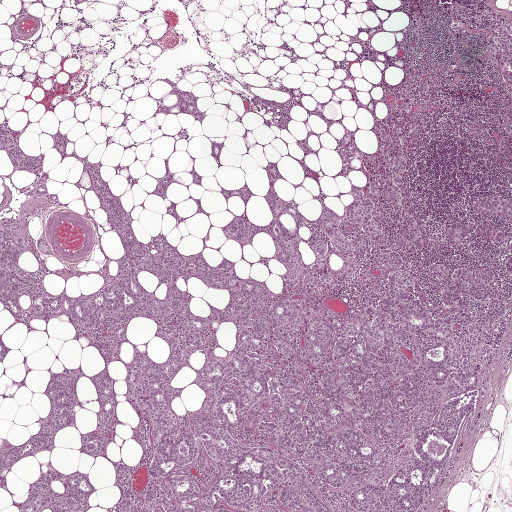
Lymph node section stained with H&E, from a whole-slide image of a breast-cancer sentinel node. Magnification about 2.5×, about 2.0 mm across the frame.
Question: Where is the metastatic tumour in this field?
Answer: Eight metastatic tumour regions, each outlined as a closed clockwise path in crop pixels (x, y), largest first: region 1: (500, 26), (504, 27), (511, 36), (511, 61), (508, 68), (511, 73), (511, 82), (504, 80), (501, 75), (507, 67), (500, 64), (495, 58), (487, 42), (490, 32); region 2: (167, 78), (176, 83), (181, 91), (191, 91), (198, 97), (197, 103), (200, 112), (205, 116), (202, 122), (196, 118), (196, 115), (157, 113), (156, 109), (177, 104), (180, 98), (171, 95), (173, 88), (161, 80); region 3: (0, 128), (13, 139), (23, 152), (42, 163), (34, 171), (18, 171), (14, 167), (6, 152), (0, 149); region 4: (345, 131), (351, 133), (357, 148), (364, 153), (364, 157), (361, 160), (355, 158), (351, 163), (350, 169), (346, 174), (342, 172), (342, 160), (338, 149), (338, 142); region 5: (167, 162), (174, 177), (171, 185), (166, 191), (166, 196), (175, 204), (177, 218), (167, 212), (171, 205), (164, 197), (156, 195), (147, 195), (153, 192), (156, 188), (158, 183), (155, 178), (163, 177), (166, 173), (164, 165); region 6: (245, 186), (249, 191), (254, 195), (245, 202), (239, 195), (235, 194), (226, 198), (222, 193), (224, 190), (230, 190), (237, 190), (238, 188); region 7: (211, 141), (223, 142), (221, 163), (218, 165), (212, 154); region 8: (511, 252), (511, 276), (507, 272), (504, 266), (505, 259), (509, 254).
One more annotated tumour region covers about 40% of the frame and lies mostly in its bottom half.
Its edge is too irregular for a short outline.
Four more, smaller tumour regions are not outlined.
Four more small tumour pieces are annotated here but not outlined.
About 40% of this field is tumour.